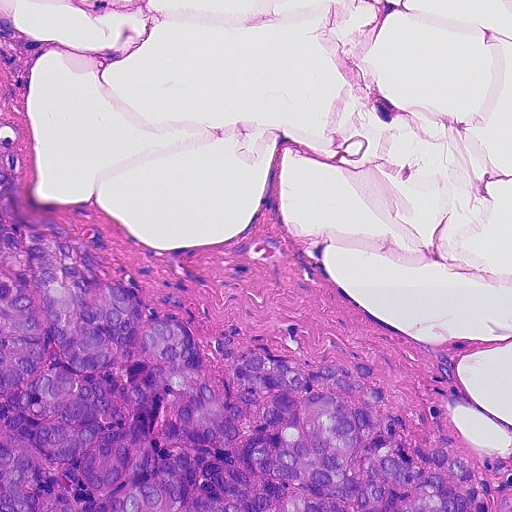
H&E-stained section of a sentinel lymph node (breast cancer), from a whole-slide image, viewed at about 20×: the field is about 0.23 mm across.
One metastatic tumour region; its boundary, reduced to 16 corners and listed clockwise: (0, 103), (18, 153), (16, 209), (82, 237), (136, 289), (142, 322), (189, 326), (204, 378), (218, 390), (252, 342), (300, 366), (373, 367), (409, 430), (508, 457), (511, 511), (0, 511).
About 35% of the image area is annotated as tumour.